Question: 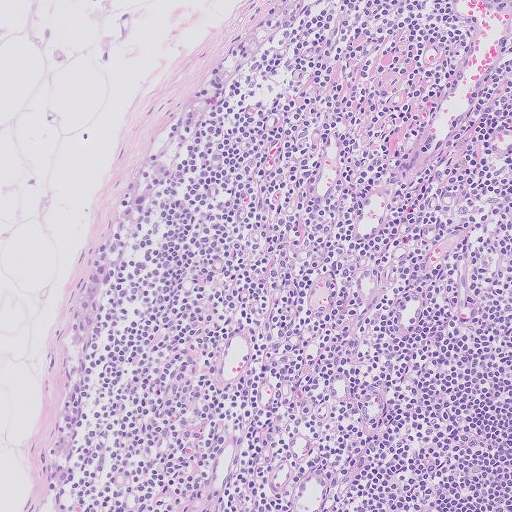
About what magnification does this crop show?

Choices:
 (A) about 20×
 (B) about 40×
 (C) about 5×
 (D) about 10×
 (E) about 2.5×

Answer: (D) about 10×
A 0.51-mm field of an H&E-stained sentinel lymph node from a breast-cancer patient (whole-slide image), shown at about 10×.